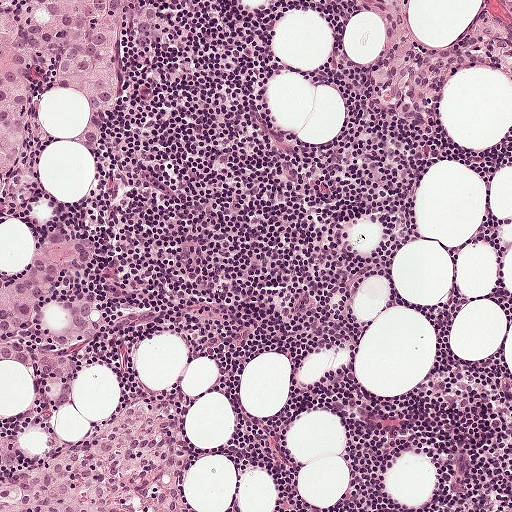
A 0.5-mm field of an H&E-stained sentinel lymph node from a breast-cancer patient (whole-slide image), shown at about 10×.
This field holds annotated metastatic tumour.
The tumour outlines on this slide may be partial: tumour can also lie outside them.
Tumour region outline (a closed clockwise path, crop pixels): (0, 0), (149, 4), (167, 24), (151, 54), (135, 50), (128, 26), (120, 33), (120, 86), (96, 158), (72, 141), (50, 142), (37, 117), (24, 122), (4, 190), (12, 217), (26, 223), (34, 241), (65, 228), (97, 247), (88, 269), (61, 272), (53, 292), (96, 304), (105, 321), (97, 337), (61, 348), (40, 334), (21, 336), (37, 350), (68, 355), (77, 370), (72, 404), (56, 412), (34, 393), (30, 372), (0, 361).
About 10% of the image area is annotated as tumour.